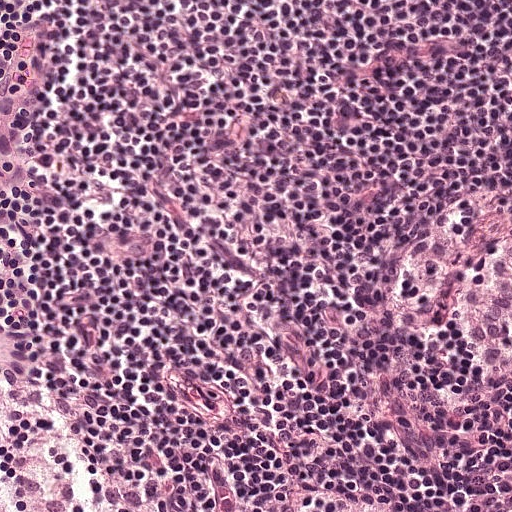
Lymph node section stained with H&E, from a whole-slide image of a breast-cancer sentinel node. Magnification about 20×, about 0.25 mm across the frame.